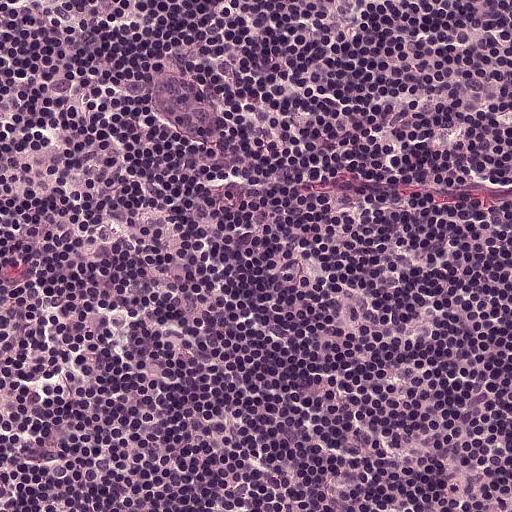
Lymph node section stained with H&E, from a whole-slide image of a breast-cancer sentinel node. Magnification about 20×, about 0.25 mm across the frame.